Question: 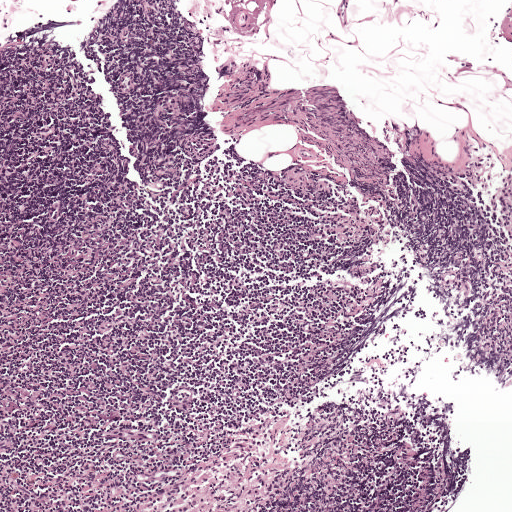
Which magnification is this H&E lymph node field most likely shown at?

Choices:
 (A) about 5×
 (B) about 10×
 (C) about 40×
 (D) about 2.5×
 (E) about 20×

Answer: (A) about 5×
This is a crop of a whole-slide image: an H&E-stained breast-cancer sentinel lymph node section at roughly 5× magnification (the crop spans about 1 mm).